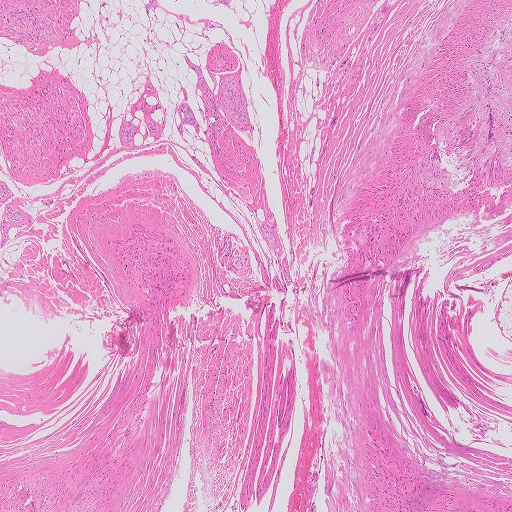
This is a crop of a whole-slide image: an H&E-stained breast-cancer sentinel lymph node section at roughly 2.5× magnification (the crop spans about 2.0 mm).